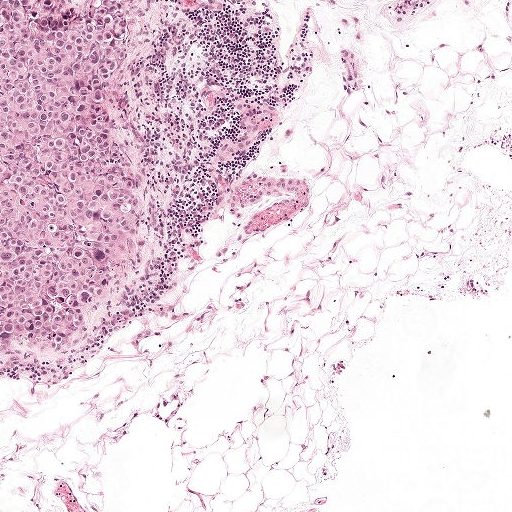
H&E-stained section of a sentinel lymph node (breast cancer), from a whole-slide image, viewed at about 5×: the field is about 1 mm across.
Question: Does this lymph node field contain metastatic tumour?
Answer: Yes.
The outlined metastatic tumour's edge, as a closed clockwise path of 8 points: (0, 0), (148, 0), (109, 78), (114, 113), (149, 189), (141, 264), (62, 349), (2, 352).
The annotated tumour makes up about 15% of the crop.

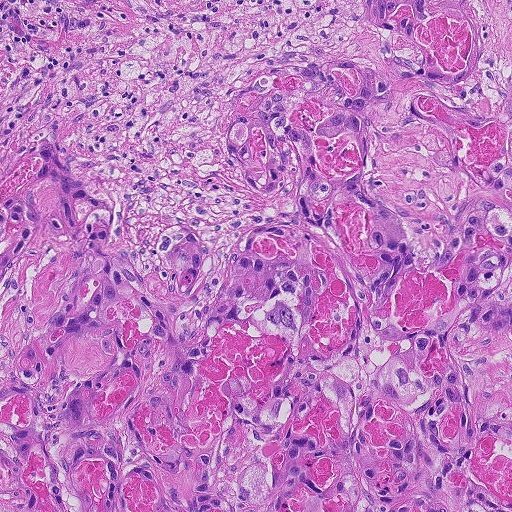
Lymph node section stained with H&E, from a whole-slide image of a breast-cancer sentinel node. Magnification about 10×, about 0.46 mm across the frame.
Question: Does this lymph node field contain metastatic tumour?
Answer: Yes.
One metastatic tumour region; its boundary, reduced to 24 corners and listed clockwise: (355, 0), (511, 0), (511, 511), (0, 511), (0, 169), (32, 136), (52, 139), (94, 199), (116, 199), (142, 249), (184, 221), (212, 254), (236, 249), (247, 226), (292, 208), (298, 187), (277, 200), (235, 177), (221, 158), (222, 110), (271, 56), (320, 51), (367, 64), (379, 43).
About 80% of this field is tumour.

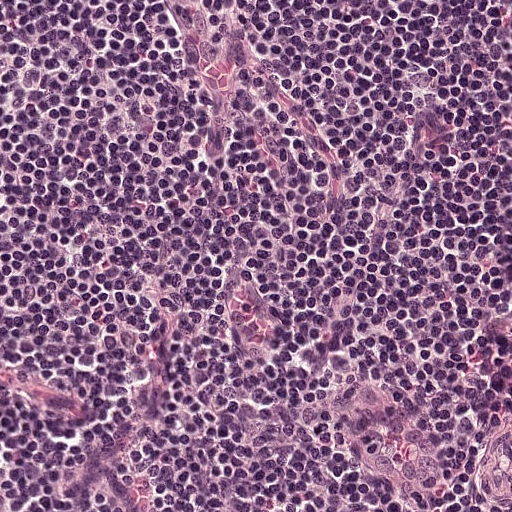
H&E-stained section of a sentinel lymph node (breast cancer), from a whole-slide image, viewed at about 20×: the field is about 0.25 mm across.
Question: Does this lymph node field contain metastatic tumour?
Answer: No. No metastatic tumour is outlined in this field.

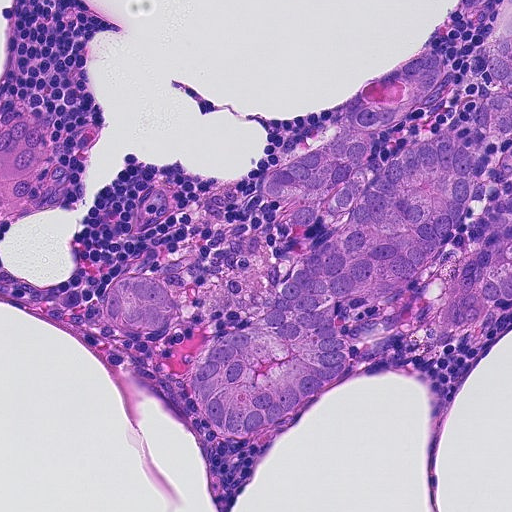
This is a crop of a whole-slide image: an H&E-stained breast-cancer sentinel lymph node section at roughly 20× magnification (the crop spans about 0.23 mm).
Question: Does this lymph node field contain metastatic tumour?
Answer: Yes.
Boundaries of two metastatic tumour regions, simplified and listed clockwise, largest first: region 1: (458, 0), (511, 0), (511, 316), (468, 338), (372, 350), (332, 392), (261, 436), (206, 428), (185, 380), (186, 324), (168, 344), (141, 347), (116, 334), (106, 306), (112, 280), (140, 263), (170, 270), (214, 310), (244, 318), (315, 229), (260, 202), (262, 172), (354, 86), (410, 60); region 2: (42, 107), (55, 134), (55, 164), (47, 194), (24, 212), (0, 213), (0, 123), (12, 112).
About 35% of this field is tumour.